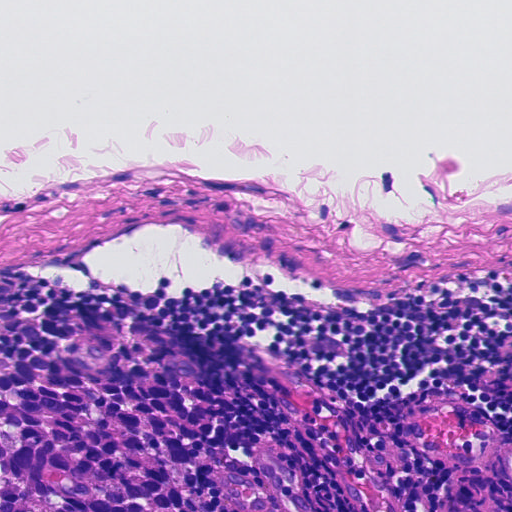
A 0.23-mm field of an H&E-stained sentinel lymph node from a breast-cancer patient (whole-slide image), shown at about 20×.
Boundaries of two metastatic tumour regions, simplified and listed clockwise, largest first: region 1: (0, 356), (83, 362), (107, 379), (150, 422), (196, 510), (0, 511); region 2: (52, 298), (104, 304), (152, 327), (192, 356), (222, 406), (194, 441), (160, 432), (134, 400), (128, 373), (66, 352), (36, 323).
About 15% of the image area is annotated as tumour.